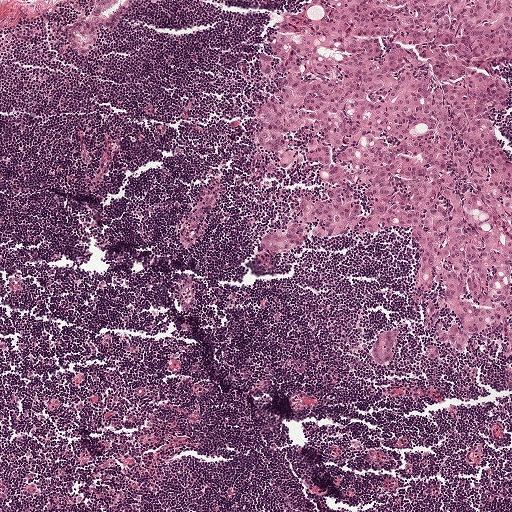
Lymph node section stained with H&E, from a whole-slide image of a breast-cancer sentinel node. Magnification about 5×, about 1 mm across the frame.
Metastatic tumour is annotated in this field.
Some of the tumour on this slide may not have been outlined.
Boundaries of three metastatic tumour regions, simplified and listed clockwise, largest first: region 1: (511, 0), (511, 96), (492, 116), (511, 157), (511, 352), (491, 329), (427, 356), (437, 336), (407, 227), (261, 248), (301, 196), (322, 202), (331, 188), (298, 154), (288, 174), (261, 169), (246, 130), (268, 92), (256, 58), (280, 21), (324, 18), (318, 2); region 2: (98, 0), (123, 0), (127, 4), (127, 13), (118, 25), (107, 28), (101, 25), (99, 43), (96, 50), (90, 54), (75, 54), (67, 43), (68, 30), (74, 22), (88, 13); region 3: (389, 328), (396, 334), (393, 353), (390, 362), (385, 364), (376, 363), (371, 353), (372, 344), (379, 333).
About 25% of the image area is annotated as tumour.